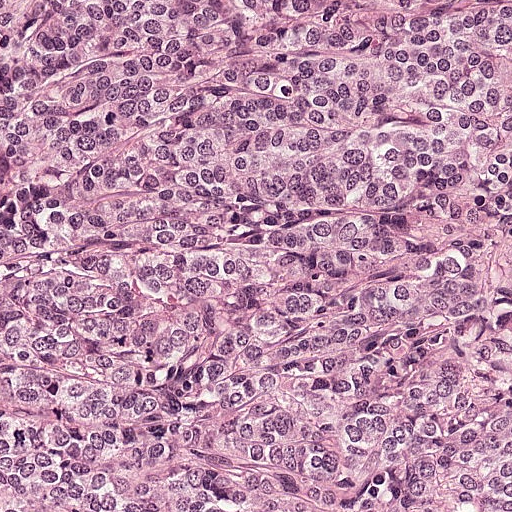
H&E-stained section of a sentinel lymph node (breast cancer), from a whole-slide image, viewed at about 20×: the field is about 0.25 mm across.
Metastatic tumour covers the whole field.
Over 95% of the image area is annotated as tumour.